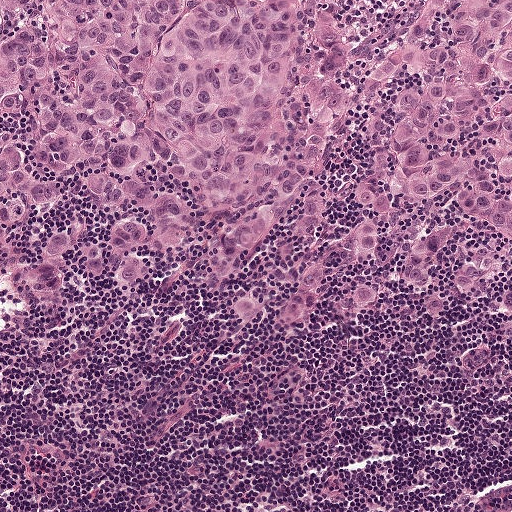
A 0.5-mm field of an H&E-stained sentinel lymph node from a breast-cancer patient (whole-slide image), shown at about 10×.
Metastatic tumour outline, simplified to 7 points and listed clockwise in crop pixels (x, y): (0, 0), (511, 0), (511, 335), (417, 319), (198, 338), (126, 303), (1, 307).
About 65% of this field is tumour.